H&E-stained section of a sentinel lymph node (breast cancer), from a whole-slide image, viewed at about 2.5×: the field is about 2.0 mm across.
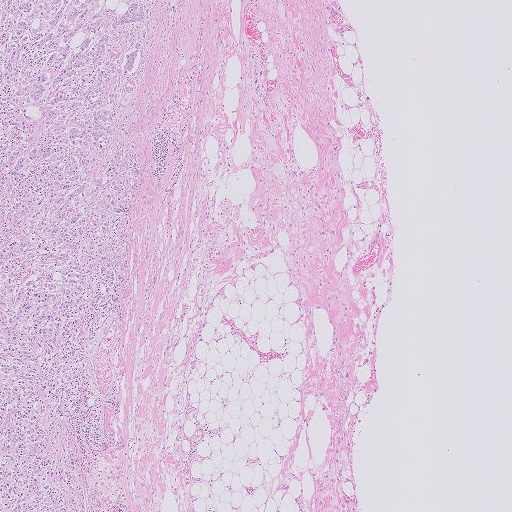
Tumour region outline (a closed clockwise path, crop pixels): (0, 0), (151, 0), (118, 130), (139, 150), (142, 176), (126, 227), (123, 291), (72, 415), (47, 426), (62, 455), (75, 459), (76, 511), (0, 511).
About 20% of this field is tumour.